A 0.12-mm field of an H&E-stained sentinel lymph node from a breast-cancer patient (whole-slide image), shown at about 40×.
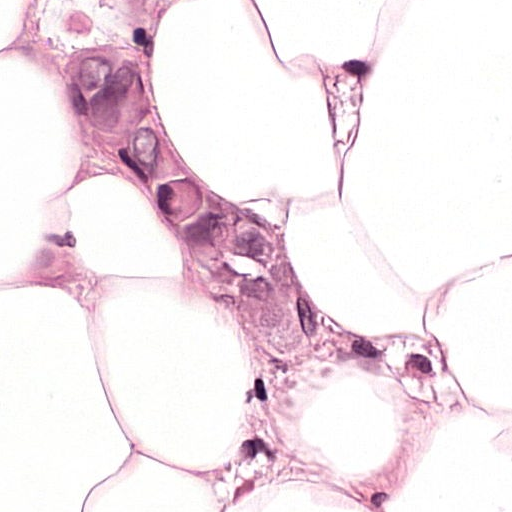
Question: Trace the edge of each tumour region in this crop, as (x, y) pixel points.
Answer: One metastatic tumour region; its boundary, reduced to 16 corners and listed clockwise: (80, 34), (125, 34), (132, 41), (168, 114), (216, 177), (257, 211), (282, 250), (329, 339), (325, 368), (284, 366), (216, 314), (175, 259), (107, 191), (59, 107), (50, 70), (55, 52).
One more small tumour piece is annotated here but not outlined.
Tumour covers about 15% of the frame.